Question: 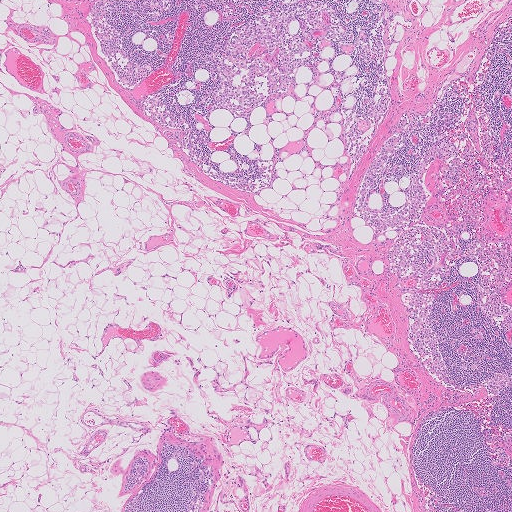
About what magnification does this crop show?

Choices:
 (A) about 40×
 (B) about 2.5×
 (C) about 10×
 (D) about 20×
 (E) about 5×

Answer: (B) about 2.5×
A 2.0-mm field of an H&E-stained sentinel lymph node from a breast-cancer patient (whole-slide image), shown at about 2.5×.